Lymph node section stained with H&E, from a whole-slide image of a breast-cancer sentinel node. Magnification about 20×, about 0.23 mm across the frame.
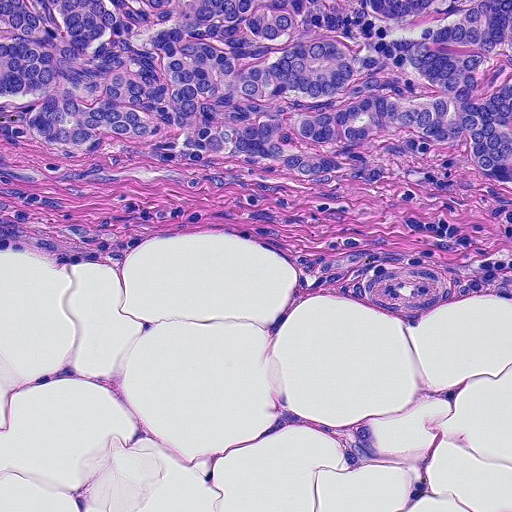
Question: Is there metastatic carcinoma in this field?
Answer: Yes.
Metastatic tumour outline, simplified to 10 points and listed clockwise in crop pixels (x, y): (0, 0), (511, 0), (511, 301), (397, 318), (302, 292), (295, 264), (241, 237), (252, 240), (215, 200), (2, 186).
About 50% of the image area is annotated as tumour.